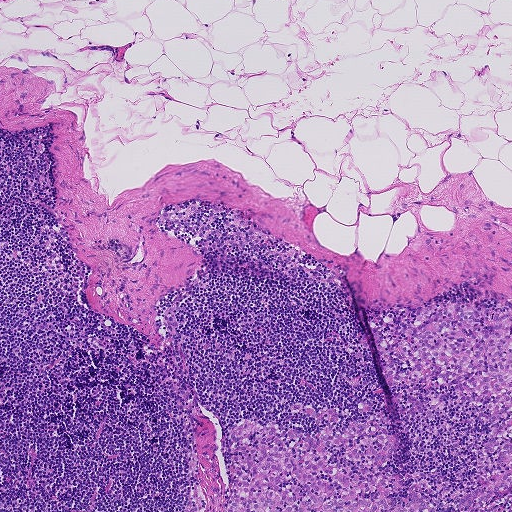
H&E-stained section of a sentinel lymph node (breast cancer), from a whole-slide image, viewed at about 5×: the field is about 0.93 mm across.
Boundaries of three metastatic tumour regions, simplified and listed clockwise, largest first: region 1: (333, 407), (339, 415), (332, 432), (357, 419), (372, 422), (398, 438), (396, 452), (380, 470), (403, 476), (402, 486), (390, 493), (395, 502), (403, 508), (414, 488), (434, 510), (225, 511), (234, 429), (248, 419), (297, 426), (319, 438), (330, 429), (327, 420), (316, 424), (309, 411); region 2: (453, 302), (511, 307), (511, 469), (497, 460), (495, 451), (483, 448), (495, 435), (486, 419), (492, 407), (488, 404), (458, 402), (453, 385), (441, 377), (398, 381), (399, 385), (390, 387), (384, 369), (389, 360), (398, 371), (412, 368), (410, 359), (398, 351), (401, 328), (428, 307); region 3: (511, 470), (511, 511), (456, 511), (454, 504), (457, 500), (494, 474).
About 10% of this field is tumour.